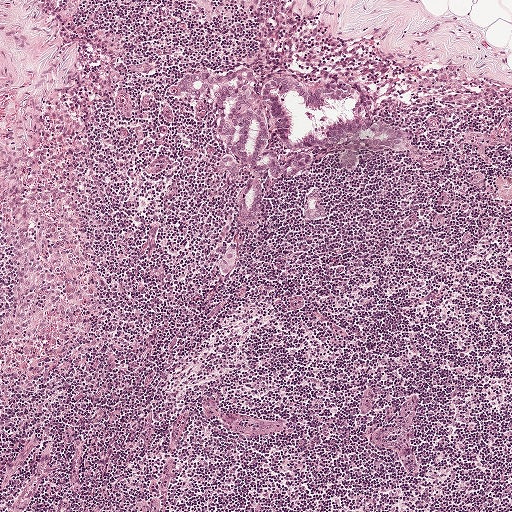
H&E-stained section of a sentinel lymph node (breast cancer), from a whole-slide image, viewed at about 5×: the field is about 1 mm across.
Question: Is any metastatic breast cancer visible in this crop?
Answer: Yes.
Three metastatic tumour regions, each outlined as a closed clockwise path in crop pixels (x, y), largest first: region 1: (242, 68), (268, 80), (292, 75), (315, 90), (332, 78), (362, 80), (376, 94), (376, 119), (405, 129), (409, 148), (368, 150), (349, 174), (336, 149), (299, 179), (266, 178), (256, 225), (243, 224), (240, 185), (216, 165), (223, 145), (212, 107), (182, 95), (177, 80), (190, 71); region 2: (317, 187), (319, 189), (326, 213), (323, 218), (311, 219), (301, 216), (302, 204), (309, 189); region 3: (228, 247), (238, 248), (239, 257), (234, 270), (225, 277), (219, 276), (217, 268), (224, 250).
Tumour covers about 5% of the frame.